Lymph node section stained with H&E, from a whole-slide image of a breast-cancer sentinel node. Magnification about 5×, about 0.93 mm across the frame.
Image:
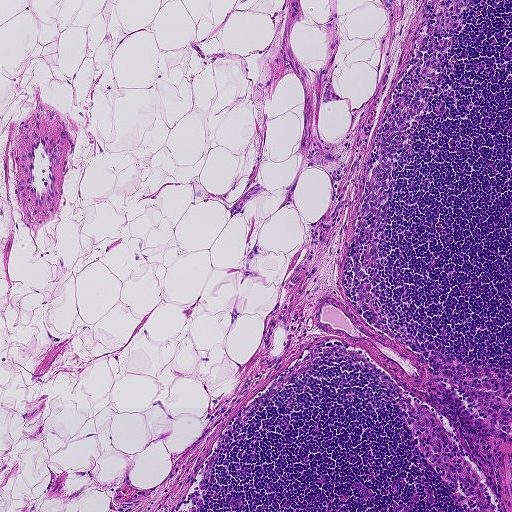
Question:
Is any metastatic breast cancer visible in this crop?
Answer:
No. No metastatic tumour is outlined in this field.